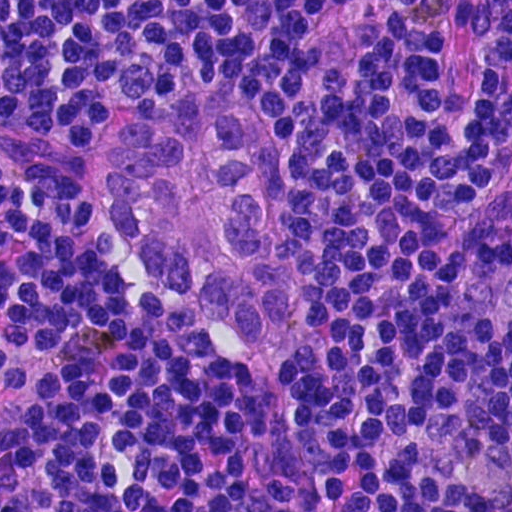
This is a crop of a whole-slide image: an H&E-stained breast-cancer sentinel lymph node section at roughly 40× magnification (the crop spans about 0.12 mm).
Metastatic tumour outline, simplified to 10 points and listed clockwise in crop pixels (x, y): (181, 81), (232, 84), (269, 121), (290, 224), (293, 326), (271, 370), (118, 252), (96, 206), (113, 123), (143, 113).
About 15% of this field is tumour.